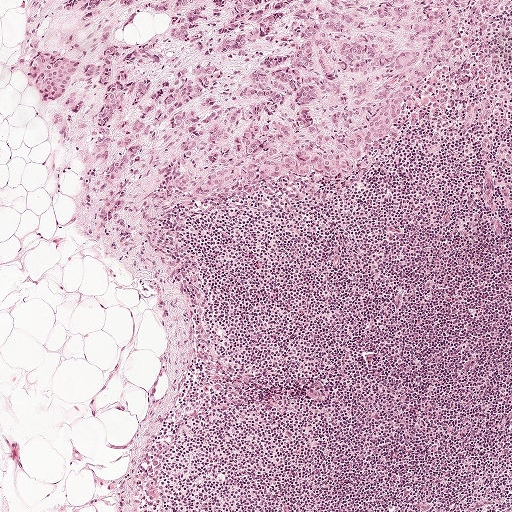
H&E-stained section of a sentinel lymph node (breast cancer), from a whole-slide image, viewed at about 5×: the field is about 1 mm across.
Tumour region outline (a closed clockwise path, crop pixels): (484, 0), (454, 70), (352, 179), (221, 202), (176, 195), (149, 234), (106, 243), (88, 242), (84, 203), (103, 137), (45, 102), (26, 74), (33, 2).
About 30% of this field is tumour.